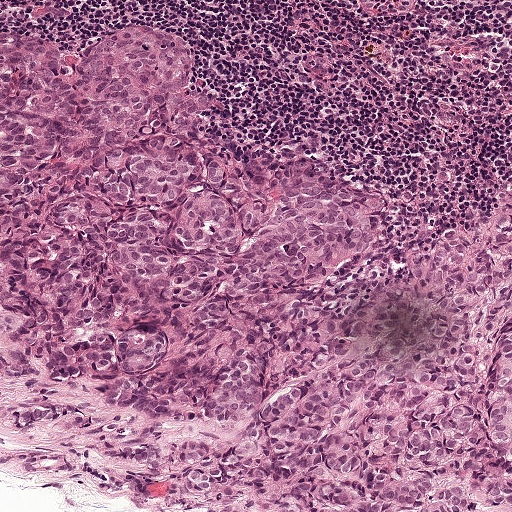
Lymph node section stained with H&E, from a whole-slide image of a breast-cancer sentinel node. Magnification about 10×, about 0.5 mm across the frame.
Question: Describe where the metastatic carcinoma lies in this crop.
Answer: One metastatic tumour region; its boundary, reduced to 21 corners and listed clockwise: (122, 26), (176, 34), (244, 136), (384, 204), (368, 246), (323, 281), (322, 309), (353, 310), (436, 240), (511, 215), (511, 511), (188, 511), (164, 481), (76, 428), (4, 427), (4, 400), (25, 385), (9, 379), (0, 404), (0, 39), (76, 50).
The annotated tumour makes up about 70% of the crop.